Lymph node section stained with H&E, from a whole-slide image of a breast-cancer sentinel node. Magnification about 2.5×, about 2.0 mm across the frame.
Question: 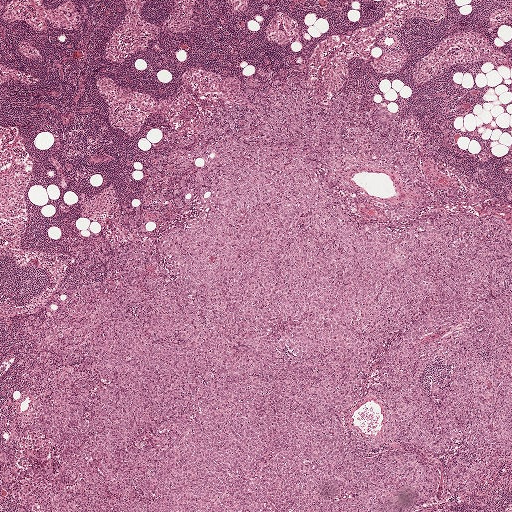
About how much of this crop is taken up by metastatic carcinoma?

Choices:
 (A) about 5% or less
 (B) about 50% or more
 (C) about 10% to 20%
 (D) about 25% to 45%
 (E) none: no tumour is outlined

Answer: (B) about 50% or more
Tumour region outline (a closed clockwise path, crop pixels): (303, 64), (364, 128), (387, 108), (429, 188), (511, 234), (511, 487), (507, 461), (444, 499), (459, 444), (410, 448), (438, 485), (400, 511), (17, 511), (48, 301), (95, 240), (141, 240), (123, 213), (193, 218), (146, 177), (247, 75).
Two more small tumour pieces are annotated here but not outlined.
About 60% of the field is tumour.